Lymph node section stained with H&E, from a whole-slide image of a breast-cancer sentinel node. Magnification about 10×, about 0.46 mm across the frame.
Question: 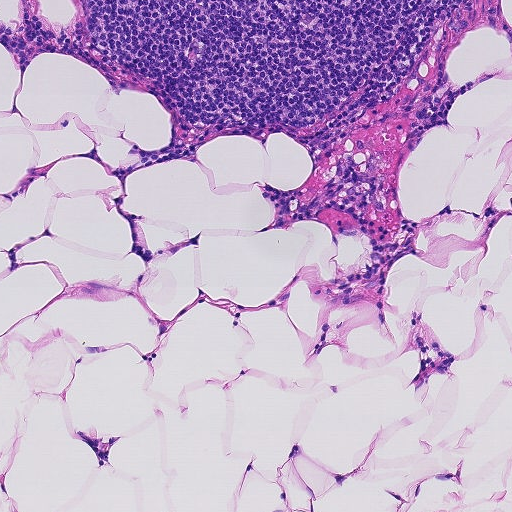
Roughly what share of this field is metastatic tumour?

Choices:
 (A) about 25% to 45%
 (B) about 5% or less
 (C) about 50% or more
 (D) about 10% to 20%
 (E) none: no tumour is outlined

Answer: (E) none: no tumour is outlined
No metastatic tumour is outlined in this field.